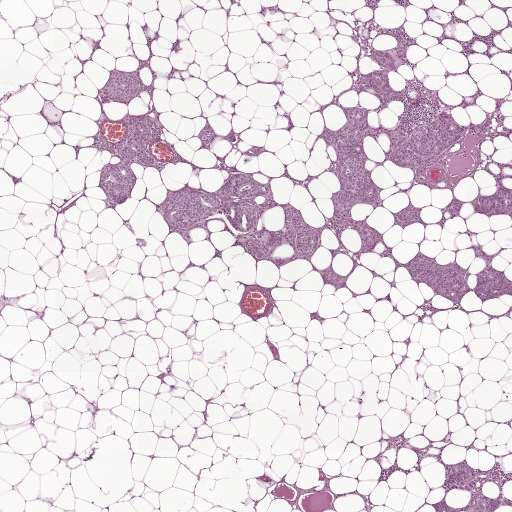
A 2.0-mm field of an H&E-stained sentinel lymph node from a breast-cancer patient (whole-slide image), shown at about 2.5×.
The eight largest tumour regions' boundaries, simplified and listed clockwise, largest first: region 1: (240, 173), (269, 187), (269, 192), (255, 199), (233, 199), (254, 205), (258, 209), (256, 224), (248, 231), (232, 227), (228, 217), (221, 210), (186, 227), (170, 227), (163, 219), (166, 197), (185, 188), (211, 195), (220, 201), (225, 199), (225, 194), (222, 190), (223, 185), (230, 176); region 2: (360, 107), (368, 113), (368, 128), (362, 131), (364, 169), (378, 190), (377, 198), (353, 204), (349, 211), (351, 220), (336, 222), (331, 221), (335, 192), (347, 192), (339, 180), (342, 171), (336, 142), (327, 146), (319, 136), (325, 128), (334, 132), (346, 126), (342, 108); region 3: (475, 249), (481, 249), (490, 257), (493, 268), (511, 281), (511, 297), (503, 295), (486, 301), (473, 291), (468, 293), (460, 302), (443, 298), (425, 284), (414, 281), (407, 266), (420, 254), (433, 259), (435, 264), (453, 262), (468, 270), (469, 287), (474, 288), (487, 262); region 4: (440, 112), (444, 112), (450, 115), (453, 121), (464, 129), (461, 137), (439, 157), (429, 161), (419, 169), (412, 169), (396, 165), (390, 157), (391, 134), (400, 132), (403, 134), (405, 140), (411, 141), (416, 136), (425, 134), (427, 128); region 5: (466, 461), (473, 470), (485, 472), (496, 478), (500, 483), (494, 486), (490, 482), (484, 482), (482, 488), (483, 494), (489, 497), (495, 498), (500, 496), (507, 495), (511, 498), (511, 504), (501, 505), (496, 508), (492, 511), (468, 511), (468, 506), (472, 502), (474, 496), (471, 491), (466, 488), (454, 488), (448, 491), (452, 486), (451, 480), (446, 469), (450, 466), (462, 463); region 6: (378, 49), (385, 52), (399, 49), (405, 52), (402, 57), (405, 63), (390, 71), (388, 74), (389, 88), (405, 94), (402, 101), (399, 103), (393, 101), (383, 103), (372, 90), (359, 92), (357, 89), (366, 74), (384, 71), (384, 67), (374, 58), (374, 54); region 7: (117, 70), (128, 71), (134, 73), (138, 78), (140, 83), (140, 88), (134, 98), (123, 100), (112, 100), (101, 97), (104, 80), (112, 71); region 8: (113, 164), (125, 165), (136, 178), (134, 188), (124, 201), (119, 202), (109, 198), (103, 189), (100, 173), (104, 168).
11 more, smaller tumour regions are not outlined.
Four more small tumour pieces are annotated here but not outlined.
About 10% of the image area is annotated as tumour.